Question: 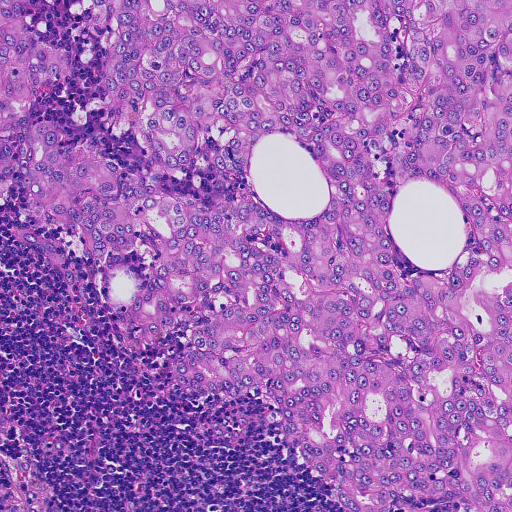
H&E-stained section of a sentinel lymph node (breast cancer), from a whole-slide image, viewed at about 10×: the field is about 0.46 mm across.
Estimate the proportion of this field that is metastatic tumour.

Choices:
 (A) none: no tumour is outlined
 (B) about 10% to 20%
 (C) about 50% or more
 (D) about 5% or less
 (E) about 25% to 45%

Answer: (C) about 50% or more
About 80% of the field is tumour.
Metastatic tumour outline, simplified to 21 points and listed clockwise in crop pixels (x, y): (0, 0), (511, 0), (511, 511), (343, 511), (288, 446), (273, 396), (252, 386), (229, 398), (176, 388), (172, 368), (188, 328), (141, 349), (122, 340), (116, 318), (133, 282), (124, 276), (82, 302), (50, 258), (13, 235), (24, 198), (3, 183).